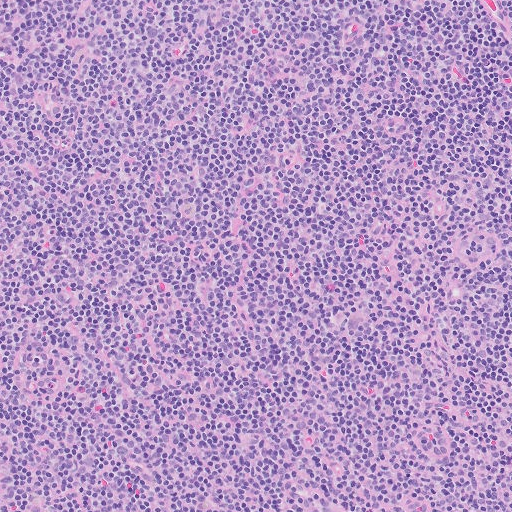
This is a crop of a whole-slide image: an H&E-stained breast-cancer sentinel lymph node section at roughly 10× magnification (the crop spans about 0.51 mm).